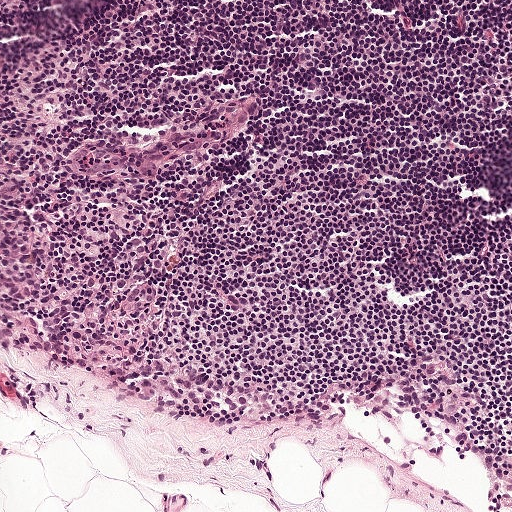
H&E-stained section of a sentinel lymph node (breast cancer), from a whole-slide image, viewed at about 10×: the field is about 0.5 mm across.